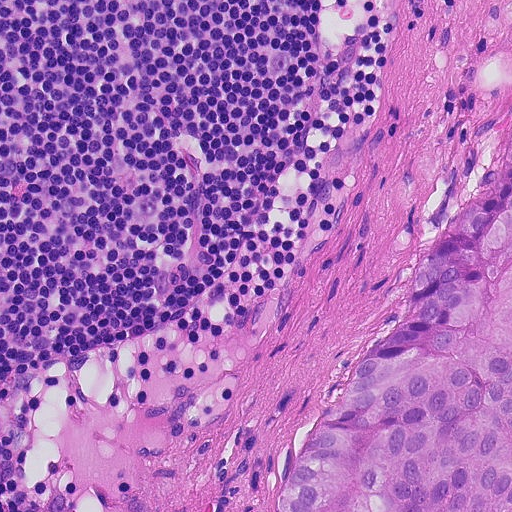
H&E-stained section of a sentinel lymph node (breast cancer), from a whole-slide image, viewed at about 20×: the field is about 0.23 mm across.
Metastatic tumour outline, simplified to 8 points and listed clockwise in crop pixels (x, y): (511, 130), (511, 511), (279, 511), (283, 486), (364, 353), (410, 308), (418, 258), (487, 176).
About 20% of this field is tumour.